A 0.25-mm field of an H&E-stained sentinel lymph node from a breast-cancer patient (whole-slide image), shown at about 20×.
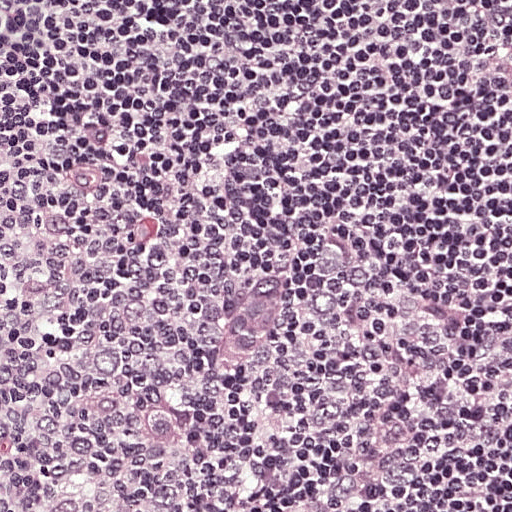
Tumour region outline (a closed clockwise path, crop pixels): (280, 270), (288, 278), (283, 314), (258, 356), (220, 373), (213, 354), (228, 322), (257, 280).
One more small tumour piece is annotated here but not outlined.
The annotated tumour makes up under 5% of the crop.